Lymph node section stained with H&E, from a whole-slide image of a breast-cancer sentinel node. Magnification about 5×, about 1 mm across the frame.
Image:
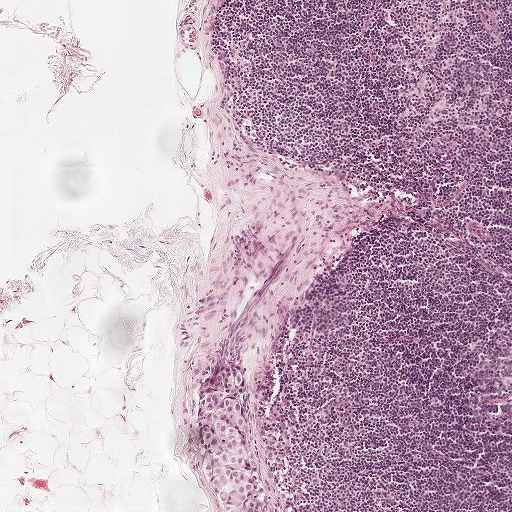
Question:
Is any metastatic breast cancer visible in this crop?
Answer:
Yes.
One metastatic tumour region; its boundary, reduced to 12 corners and listed clockwise: (218, 364), (246, 368), (242, 379), (253, 396), (251, 427), (257, 438), (256, 469), (271, 511), (220, 511), (204, 490), (198, 412), (203, 382).
About 5% of the image area is annotated as tumour.